Image:
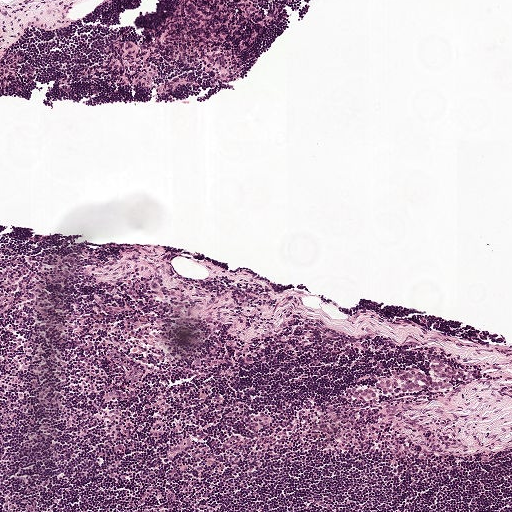
This is a crop of a whole-slide image: an H&E-stained breast-cancer sentinel lymph node section at roughly 5× magnification (the crop spans about 1 mm).
Question:
Where is the metastatic tumour in this field?
Answer:
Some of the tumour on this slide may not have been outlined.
The outlined metastatic tumour's edge, as a closed clockwise path of 19 points: (444, 363), (466, 376), (454, 379), (454, 386), (449, 390), (423, 388), (399, 395), (381, 395), (372, 400), (363, 397), (351, 397), (347, 391), (352, 386), (372, 384), (393, 369), (418, 368), (428, 373), (430, 372), (430, 364).
The annotated tumour makes up under 5% of the crop.